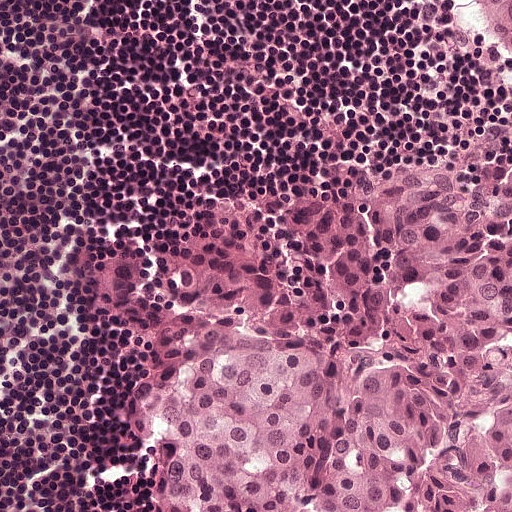
H&E-stained section of a sentinel lymph node (breast cancer), from a whole-slide image, viewed at about 20×: the field is about 0.25 mm across.
Outlines of two tumour regions, largest first (closed clockwise paths, crop pixels): region 1: (511, 153), (511, 511), (146, 511), (126, 464), (126, 415), (168, 315), (217, 270), (292, 273), (316, 203), (412, 168), (404, 164); region 2: (452, 0), (511, 0), (511, 69), (486, 34), (475, 26).
About 40% of this field is tumour.